This is a crop of a whole-slide image: an H&E-stained breast-cancer sentinel lymph node section at roughly 20× magnification (the crop spans about 0.25 mm).
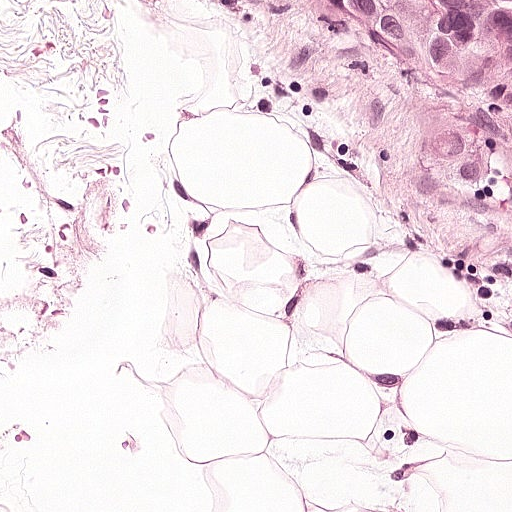
One metastatic tumour region; its boundary, reduced to 5 corners and listed clockwise: (511, 0), (511, 270), (477, 258), (386, 200), (202, 2).
Tumour covers about 20% of the frame.